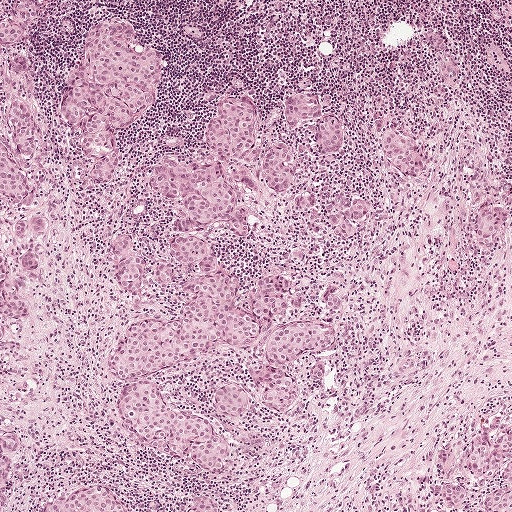
Lymph node section stained with H&E, from a whole-slide image of a breast-cancer sentinel node. Magnification about 5×, about 1 mm across the frame.
Metastatic tumour is annotated in this field.
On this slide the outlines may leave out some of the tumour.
Outlines of four tumour regions, largest first (closed clockwise paths, crop pixels): region 1: (254, 97), (258, 154), (256, 166), (247, 169), (257, 184), (253, 191), (238, 186), (251, 210), (245, 236), (224, 221), (198, 237), (210, 243), (222, 268), (236, 277), (235, 302), (277, 271), (289, 275), (293, 291), (269, 330), (242, 352), (221, 345), (179, 369), (120, 382), (110, 375), (108, 364), (121, 330), (148, 312), (182, 318), (190, 297), (183, 285), (186, 268), (167, 249), (183, 207), (153, 195), (146, 180), (166, 157), (209, 158), (206, 126), (223, 98); region 2: (101, 19), (131, 19), (141, 42), (162, 50), (165, 66), (152, 109), (138, 116), (131, 128), (116, 131), (120, 166), (114, 183), (106, 187), (90, 180), (93, 164), (77, 154), (80, 130), (60, 110), (67, 77), (83, 42); region 3: (106, 483), (114, 490), (122, 504), (138, 511), (40, 511), (44, 504), (52, 497); region 4: (0, 427), (4, 430), (14, 432), (21, 440), (20, 450), (12, 461), (12, 489), (11, 490), (7, 511), (0, 511).
About 15% of the image area is annotated as tumour.